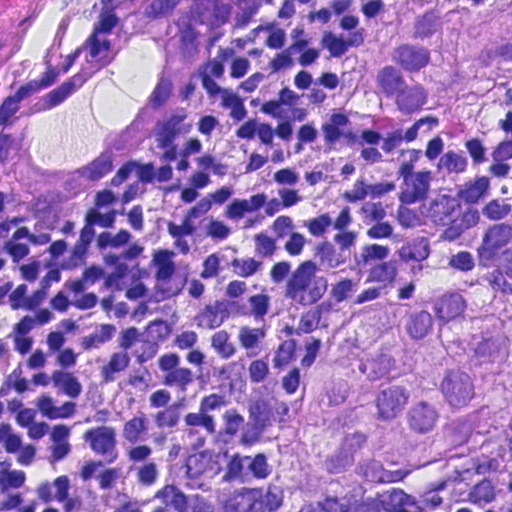
A 0.12-mm field of an H&E-stained sentinel lymph node from a breast-cancer patient (whole-slide image), shown at about 40×.
Boundaries of three metastatic tumour regions, simplified and listed clockwise, largest first: region 1: (484, 279), (511, 292), (511, 416), (488, 439), (390, 480), (339, 485), (297, 454), (317, 352), (352, 309); region 2: (126, 0), (276, 0), (229, 24), (173, 109), (104, 185), (48, 209), (0, 193), (0, 101), (46, 77); region 3: (395, 0), (511, 0), (511, 80), (491, 104), (441, 114), (336, 106).
About 30% of the image area is annotated as tumour.